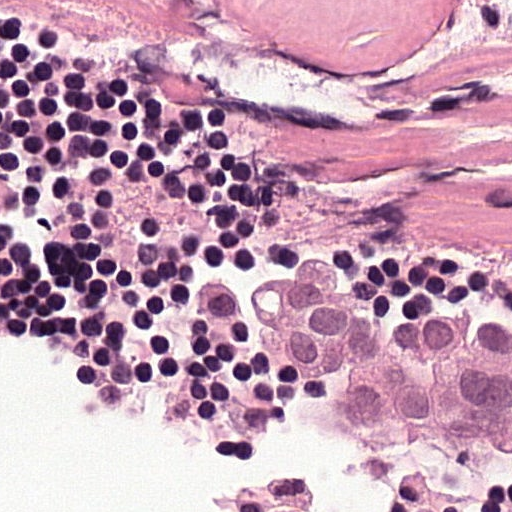
Lymph node section stained with H&E, from a whole-slide image of a breast-cancer sentinel node. Magnification about 40×, about 0.12 mm across the frame.
Metastatic tumour outline, simplified to 13 points and listed clockwise in crop pixels (x, y): (295, 252), (409, 272), (511, 328), (511, 476), (400, 476), (374, 468), (347, 452), (336, 406), (318, 383), (245, 368), (181, 331), (179, 293), (213, 263).
About 20% of this field is tumour.